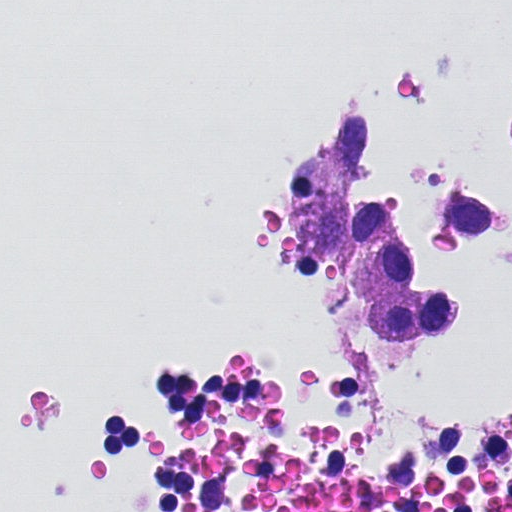
Lymph node section stained with H&E, from a whole-slide image of a breast-cancer sentinel node. Magnification about 40×, about 0.12 mm across the frame.
One metastatic tumour region; its boundary, reduced to 20 corners and listed clockwise: (358, 107), (375, 135), (352, 196), (394, 214), (443, 204), (458, 186), (501, 211), (498, 230), (400, 233), (421, 276), (461, 308), (436, 340), (406, 343), (366, 316), (342, 272), (302, 259), (280, 209), (290, 163), (336, 145), (335, 116).
The annotated tumour makes up about 10% of the crop.